A 2.0-mm field of an H&E-stained sentinel lymph node from a breast-cancer patient (whole-slide image), shown at about 2.5×.
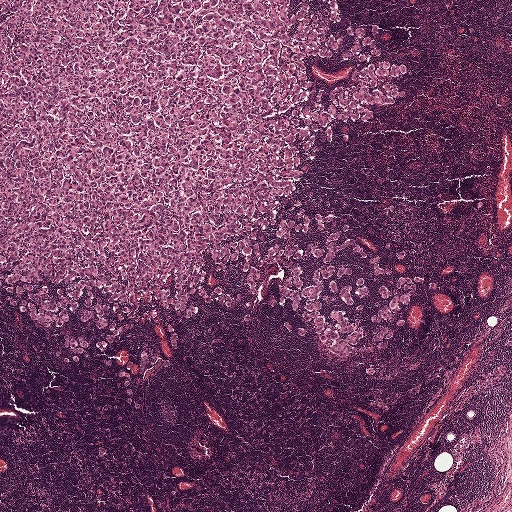
Boundaries of three metastatic tumour regions, simplified and listed clockwise, largest first: region 1: (0, 0), (333, 0), (406, 63), (297, 187), (391, 271), (331, 256), (320, 294), (367, 293), (329, 325), (436, 283), (389, 351), (242, 320), (283, 275), (249, 295), (242, 255), (207, 255), (210, 286), (243, 299), (196, 297), (177, 350), (2, 301); region 2: (141, 348), (148, 350), (148, 362), (137, 385), (137, 402), (140, 407), (136, 409), (130, 407), (124, 393), (122, 383), (117, 376), (117, 372), (127, 363), (138, 358), (138, 352); region 3: (69, 334), (85, 336), (90, 343), (102, 339), (106, 342), (106, 348), (101, 350), (90, 348), (81, 361), (73, 361), (62, 346), (64, 336).
The annotated tumour makes up about 45% of the crop.